Lymph node section stained with H&E, from a whole-slide image of a breast-cancer sentinel node. Magnification about 20×, about 0.25 mm across the frame.
Image:
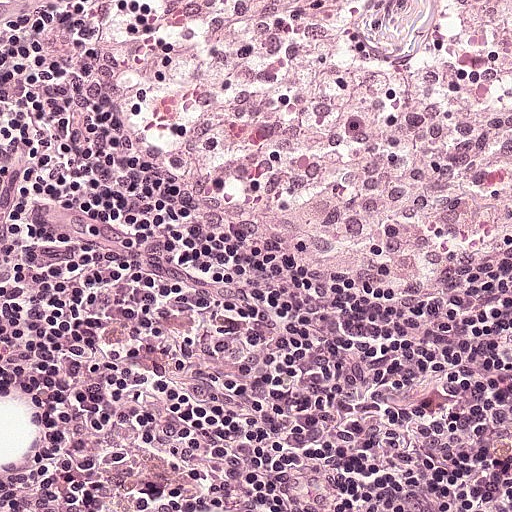
Question:
Does this lymph node field contain metastatic tumour?
Answer:
No: no metastatic tumour is outlined anywhere in this field.